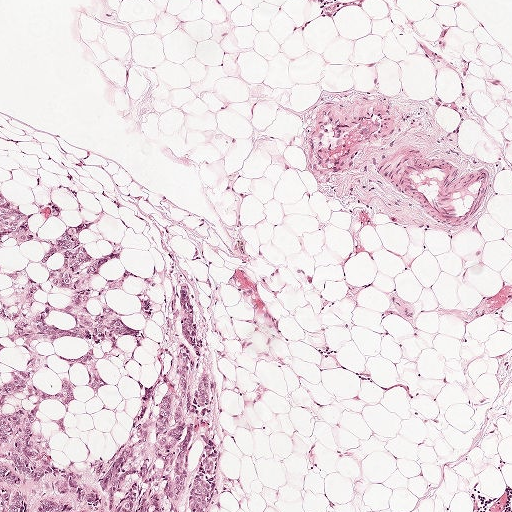
H&E-stained section of a sentinel lymph node (breast cancer), from a whole-slide image, viewed at about 5×: the field is about 1 mm across.
Metastatic tumour is annotated in this field.
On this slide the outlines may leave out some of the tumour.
Metastatic tumour outline, simplified to 9 points and listed clockwise in crop pixels (x, y): (0, 148), (101, 212), (169, 216), (196, 230), (187, 338), (196, 392), (209, 392), (229, 511), (0, 511).
The annotated tumour makes up about 25% of the crop.